Image:
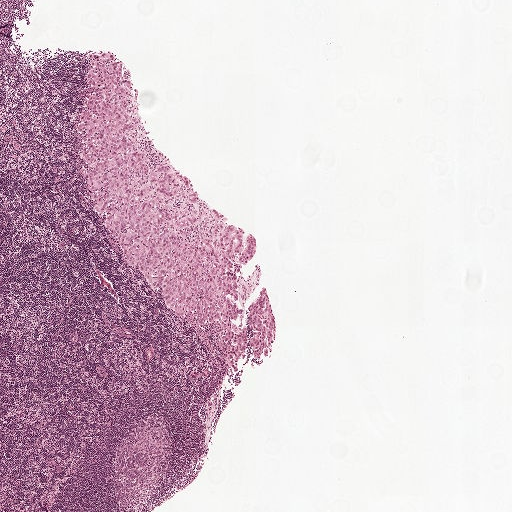
H&E-stained section of a sentinel lymph node (breast cancer), from a whole-slide image, viewed at about 2.5×: the field is about 2.0 mm across.
Question:
Outline the metastatic carcinoma in this image, as closed paths of (x, y) pixel coordinates.
Answer:
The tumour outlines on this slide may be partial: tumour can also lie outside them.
Tumour region outline (a closed clockwise path, crop pixels): (101, 47), (123, 61), (151, 142), (253, 235), (255, 254), (235, 275), (244, 312), (230, 323), (243, 327), (264, 287), (270, 351), (258, 361), (249, 347), (233, 372), (220, 325), (170, 310), (117, 253), (78, 167), (79, 98), (92, 86), (88, 54).
The annotated tumour makes up about 10% of the crop.